H&E-stained section of a sentinel lymph node (breast cancer), from a whole-slide image, viewed at about 10×: the field is about 0.5 mm across.
Image:
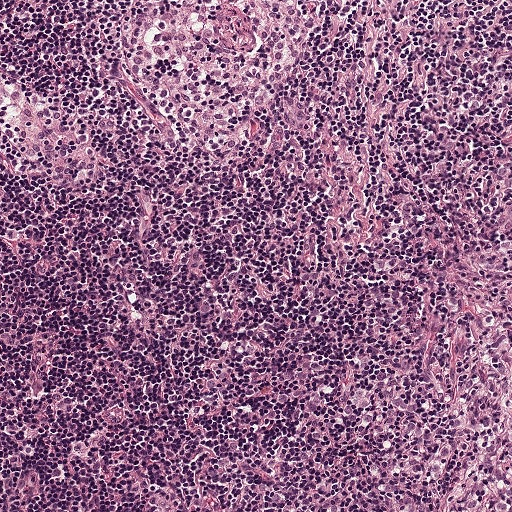
Question:
Is there metastatic carcinoma in this field?
Answer:
Yes.
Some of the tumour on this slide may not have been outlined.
Metastatic tumour outline, simplified to 8 points and listed clockwise in crop pixels (x, y): (387, 16), (460, 16), (511, 26), (511, 511), (228, 511), (314, 268), (325, 196), (380, 26).
About 40% of the image area is annotated as tumour.